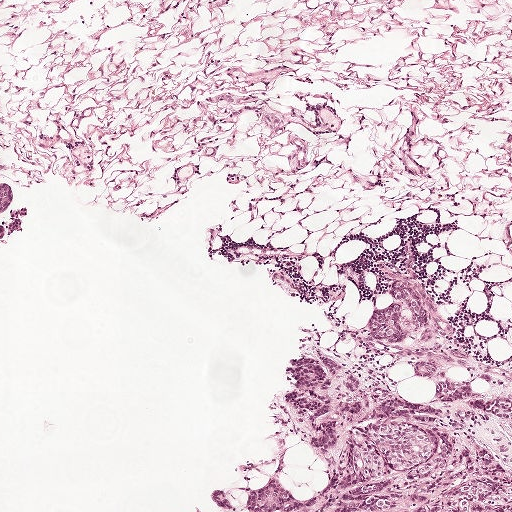
H&E-stained section of a sentinel lymph node (breast cancer), from a whole-slide image, viewed at about 5×: the field is about 1 mm across.
This field holds annotated metastatic tumour.
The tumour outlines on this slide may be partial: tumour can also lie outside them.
Outlines of two tumour regions, largest first (closed clockwise paths, crop pixels): region 1: (410, 203), (468, 209), (511, 270), (511, 511), (195, 511), (244, 422), (247, 334), (225, 289), (177, 246), (201, 211), (279, 230); region 2: (0, 182), (7, 184), (12, 189), (11, 207), (8, 210), (0, 210).
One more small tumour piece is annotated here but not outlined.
The annotated tumour makes up about 30% of the crop.